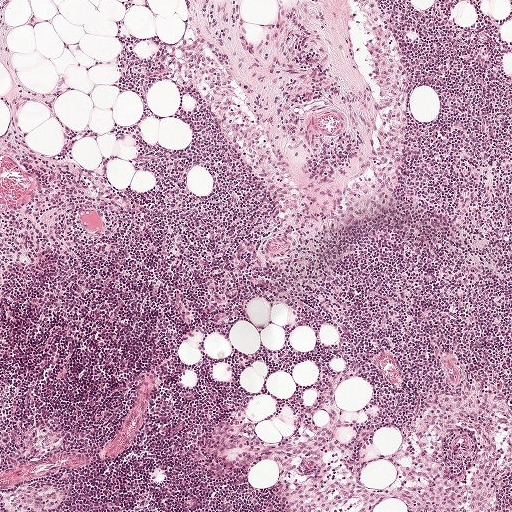
H&E-stained section of a sentinel lymph node (breast cancer), from a whole-slide image, viewed at about 5×: the field is about 1 mm across.
Question: Is any metastatic breast cancer visible in this crop?
Answer: No: no metastatic tumour is outlined anywhere in this field.